A 0.51-mm field of an H&E-stained sentinel lymph node from a breast-cancer patient (whole-slide image), shown at about 10×.
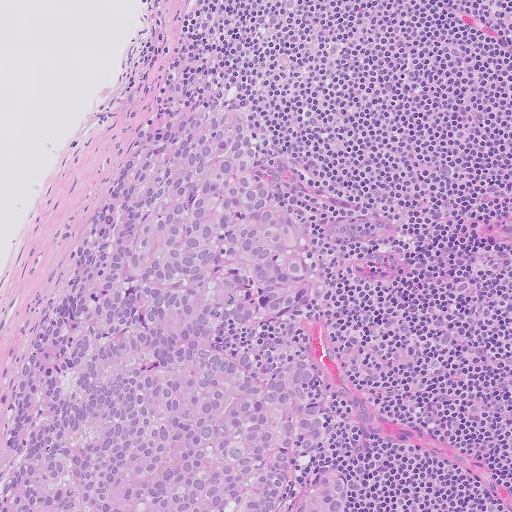
One metastatic tumour region; its boundary, reduced to 10 corners and listed clockwise: (210, 100), (303, 161), (315, 215), (314, 303), (242, 340), (322, 363), (350, 511), (0, 511), (18, 362), (148, 109).
About 40% of this field is tumour.